Image:
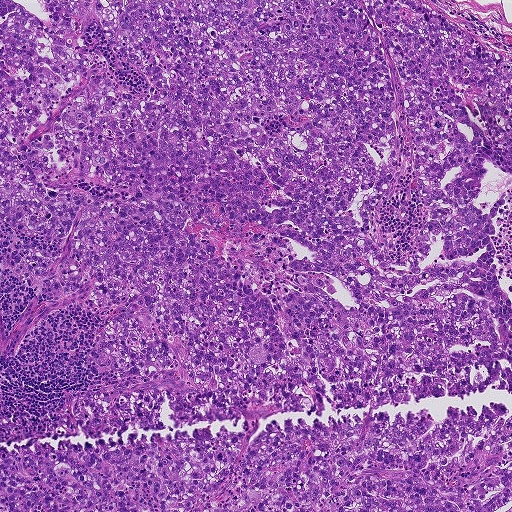
Lymph node section stained with H&E, from a whole-slide image of a breast-cancer sentinel node. Magnification about 5×, about 0.93 mm across the frame.
Question:
Describe where the metastatic carcinoma lies in this crop.
Answer:
Two metastatic tumour regions, each outlined as a closed clockwise path in crop pixels (x, y), largest first: region 1: (0, 0), (425, 0), (511, 57), (511, 292), (499, 283), (511, 387), (329, 406), (320, 377), (314, 409), (169, 416), (165, 393), (161, 423), (0, 439), (0, 406), (34, 419), (152, 377), (92, 369), (91, 340), (119, 314), (12, 273), (23, 237), (61, 249), (6, 224); region 2: (510, 409), (503, 420), (510, 413), (511, 511), (0, 511), (0, 452), (219, 431), (246, 432), (249, 441), (274, 427).
Tumour covers about 90% of the frame.